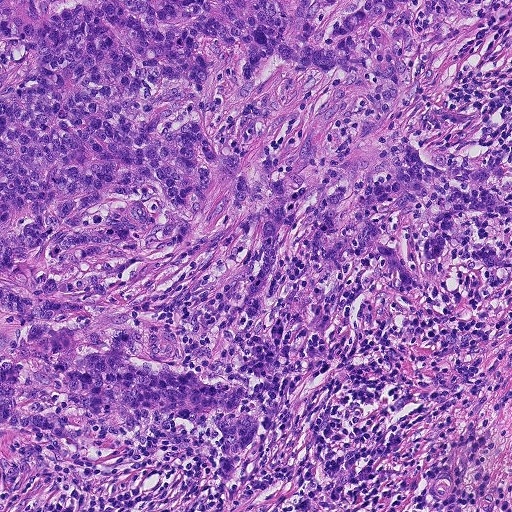
This is a crop of a whole-slide image: an H&E-stained breast-cancer sentinel lymph node section at roughly 10× magnification (the crop spans about 0.46 mm).
Tumour region outline (a closed clockwise path, crop pixels): (0, 0), (468, 1), (473, 25), (440, 43), (424, 91), (394, 117), (450, 180), (469, 176), (511, 204), (511, 224), (492, 232), (501, 273), (444, 265), (402, 298), (372, 262), (336, 270), (344, 300), (328, 358), (273, 377), (222, 497), (212, 426), (184, 420), (128, 456), (4, 432).
About 65% of the image area is annotated as tumour.